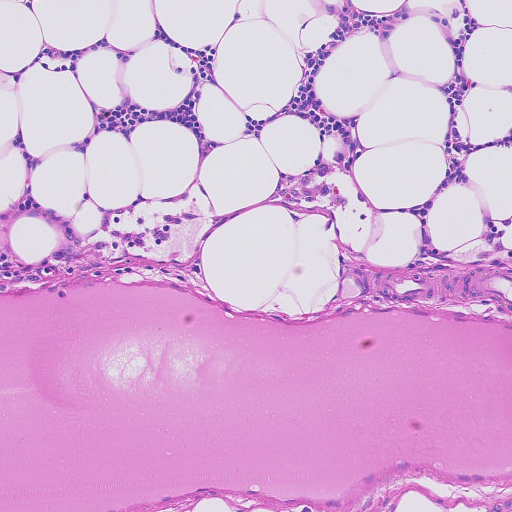
This is a crop of a whole-slide image: an H&E-stained breast-cancer sentinel lymph node section at roughly 10× magnification (the crop spans about 0.46 mm).